A 0.23-mm field of an H&E-stained sentinel lymph node from a breast-cancer patient (whole-slide image), shown at about 20×.
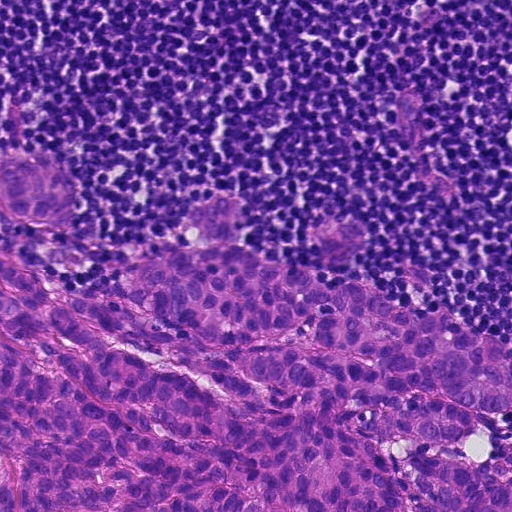
Outlines of two tumour regions, largest first (closed clockwise paths, crop pixels): region 1: (229, 186), (248, 222), (232, 244), (317, 277), (319, 227), (358, 218), (362, 257), (331, 281), (370, 284), (511, 345), (511, 417), (481, 416), (511, 470), (511, 511), (0, 511), (0, 243), (54, 292), (93, 286), (164, 246), (203, 242), (189, 240), (190, 198); region 2: (21, 150), (60, 159), (82, 192), (71, 230), (30, 231), (6, 224), (0, 231), (0, 224), (4, 220), (0, 220), (0, 173).
Tumour covers about 50% of the frame.